Image:
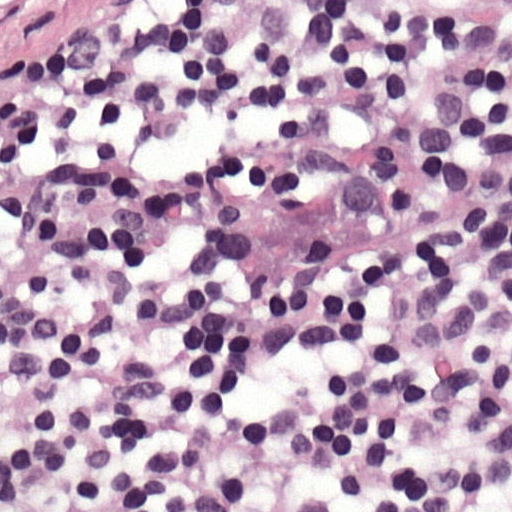
H&E-stained section of a sentinel lymph node (breast cancer), from a whole-slide image, viewed at about 40×: the field is about 0.12 mm across.
Question:
Where is the metastatic tumour in this field?
Answer:
The outlined metastatic tumour's edge, as a closed clockwise path of 6 points: (388, 171), (400, 205), (357, 250), (270, 267), (252, 224), (341, 172).
About 5% of this field is tumour.